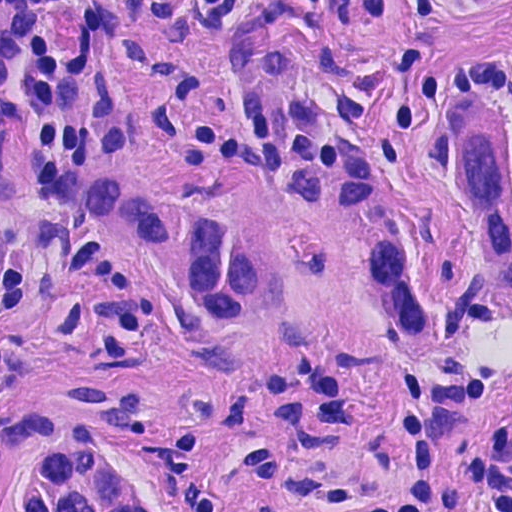
This is a crop of a whole-slide image: an H&E-stained breast-cancer sentinel lymph node section at roughly 40× magnification (the crop spans about 0.12 mm).
Three metastatic tumour regions, each outlined as a closed clockwise path in crop pixels (x, y), largest first: region 1: (491, 79), (511, 111), (511, 289), (489, 282), (430, 180), (418, 231), (433, 288), (464, 339), (416, 370), (377, 327), (339, 215), (281, 205), (316, 149), (431, 155), (434, 87); region 2: (40, 160), (91, 163), (142, 189), (197, 204), (245, 238), (267, 291), (238, 339), (186, 305), (146, 258), (93, 228); region 3: (30, 401), (85, 419), (131, 456), (162, 503), (162, 511), (0, 511), (2, 466).
The annotated tumour makes up about 25% of the crop.